Question: 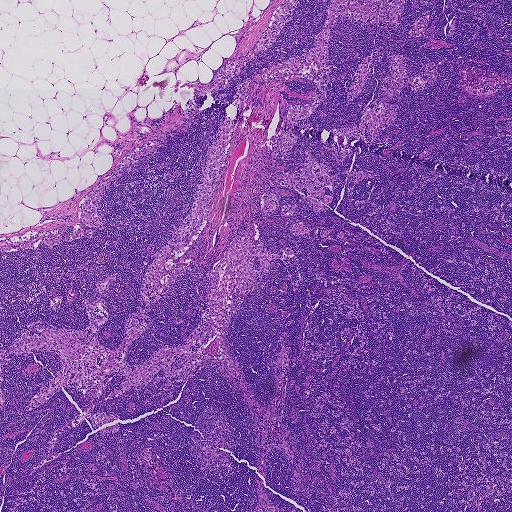
Which magnification is this H&E lymph node field most likely shown at?

Choices:
 (A) about 10×
 (B) about 20×
 (C) about 5×
 (D) about 40×
 (E) about 2.5×

Answer: (E) about 2.5×
A 1.9-mm field of an H&E-stained sentinel lymph node from a breast-cancer patient (whole-slide image), shown at about 2.5×.